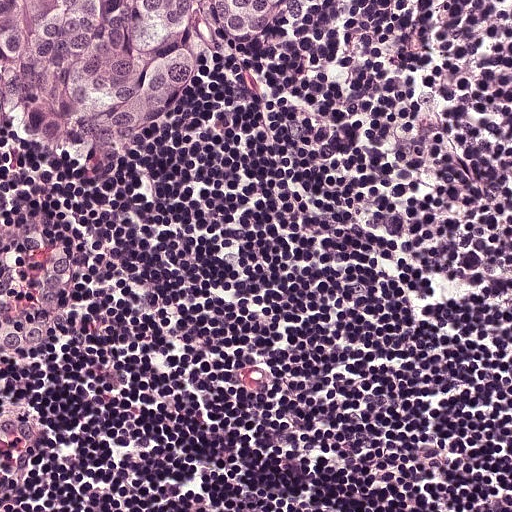
H&E-stained section of a sentinel lymph node (breast cancer), from a whole-slide image, viewed at about 20×: the field is about 0.25 mm across.
The outlined metastatic tumour's edge, as a closed clockwise path of 7 points: (0, 0), (293, 0), (273, 18), (226, 106), (186, 138), (104, 155), (0, 145).
The annotated tumour makes up about 15% of the crop.